Image:
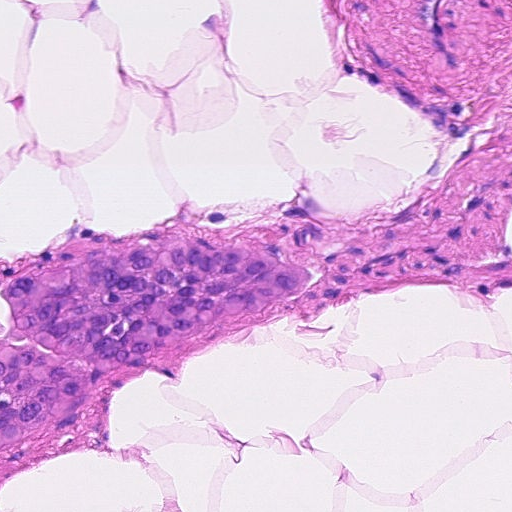
This is a crop of a whole-slide image: an H&E-stained breast-cancer sentinel lymph node section at roughly 20× magnification (the crop spans about 0.23 mm).
Question:
Does this lymph node field contain metastatic tumour?
Answer:
No, this field holds no outlined metastasis.